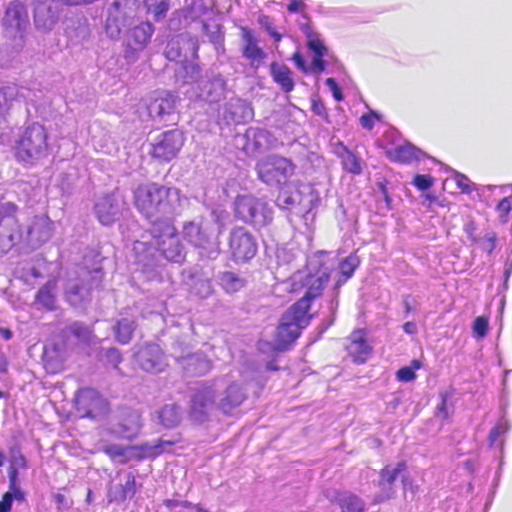
This is a crop of a whole-slide image: an H&E-stained breast-cancer sentinel lymph node section at roughly 40× magnification (the crop spans about 0.12 mm).
The outlined metastatic tumour's edge, as a closed clockwise path of 12 points: (0, 0), (195, 0), (233, 19), (295, 101), (346, 199), (343, 303), (326, 352), (293, 391), (204, 452), (103, 450), (63, 412), (0, 292).
Tumour covers about 50% of the frame.